Question: 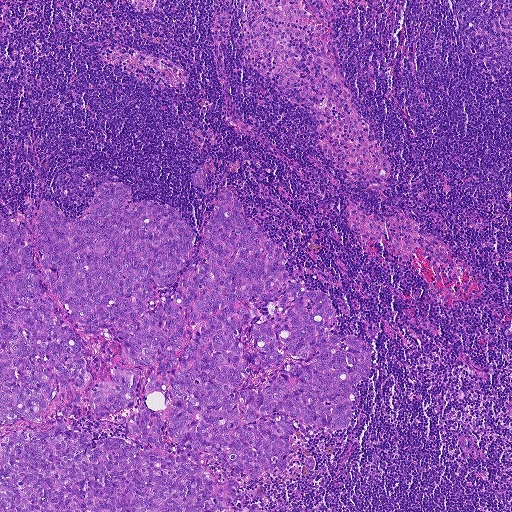
A 0.93-mm field of an H&E-stained sentinel lymph node from a breast-cancer patient (whole-slide image), shown at about 5×.
What fraction of the image area is metastatic tumour?

Choices:
 (A) about 50% or more
 (B) none: no tumour is outlined
 (C) about 5% or less
 (D) about 25% to 45%
 (E) about 10% to 20%

Answer: (D) about 25% to 45%
About 35% of the field is tumour.
Outlines of two tumour regions, largest first (closed clockwise paths, crop pixels): region 1: (110, 181), (171, 206), (195, 235), (157, 308), (197, 256), (224, 188), (283, 241), (289, 277), (327, 294), (327, 332), (371, 357), (346, 428), (283, 416), (283, 474), (201, 453), (238, 493), (263, 490), (236, 505), (267, 511), (0, 511), (0, 218), (46, 199), (76, 219); region 2: (200, 164), (204, 167), (206, 186), (200, 187), (194, 184), (191, 179), (196, 172), (198, 165).